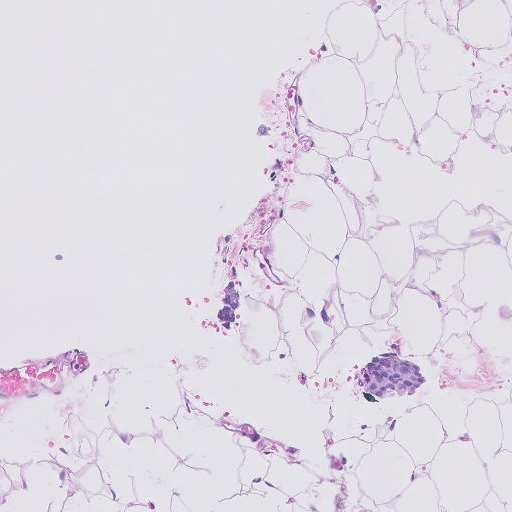
Lymph node section stained with H&E, from a whole-slide image of a breast-cancer sentinel node. Magnification about 10×, about 0.51 mm across the frame.
Question: Outline the metastatic carcinoma in this image, as closed paths of (x, y) pixel coordinates.
Answer: Outlines of three tumour regions, largest first (closed clockwise paths, crop pixels): region 1: (397, 342), (424, 361), (439, 392), (372, 403), (348, 382), (371, 346); region 2: (225, 263), (251, 272), (239, 336), (206, 330); region 3: (252, 122), (279, 122), (279, 143), (250, 142).
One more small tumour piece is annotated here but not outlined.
Under 5% of this field is tumour.